This is a crop of a whole-slide image: an H&E-stained breast-cancer sentinel lymph node section at roughly 5× magnification (the crop spans about 1 mm).
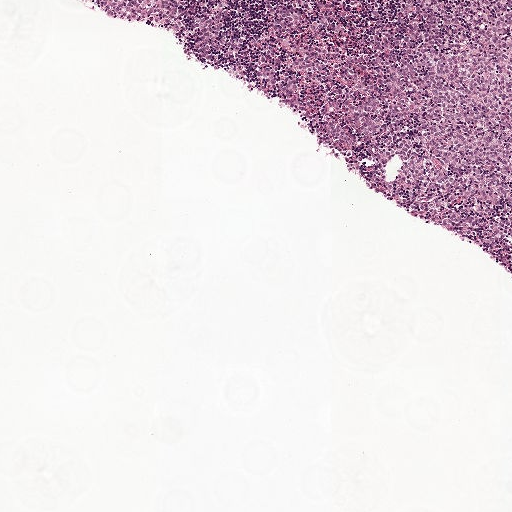
Metastatic tumour is annotated in this field.
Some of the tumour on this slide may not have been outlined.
The outlined metastatic tumour's edge, as a closed clockwise path of 5 points: (511, 0), (511, 260), (420, 227), (331, 148), (105, 1).
About 20% of the image area is annotated as tumour.